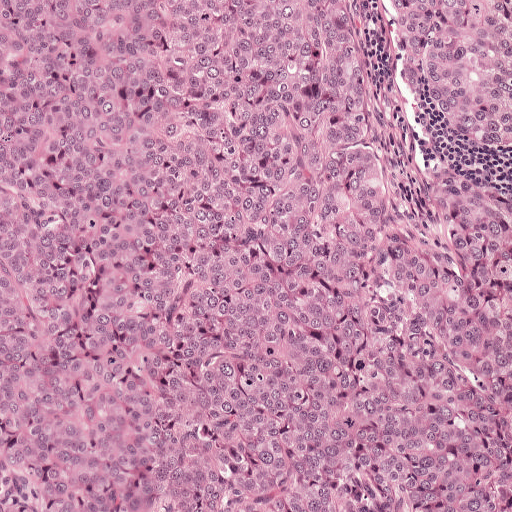
A 0.5-mm field of an H&E-stained sentinel lymph node from a breast-cancer patient (whole-slide image), shown at about 10×.
Metastatic tumour covers the whole field.
Tumour covers over 95% of the frame.